Question: 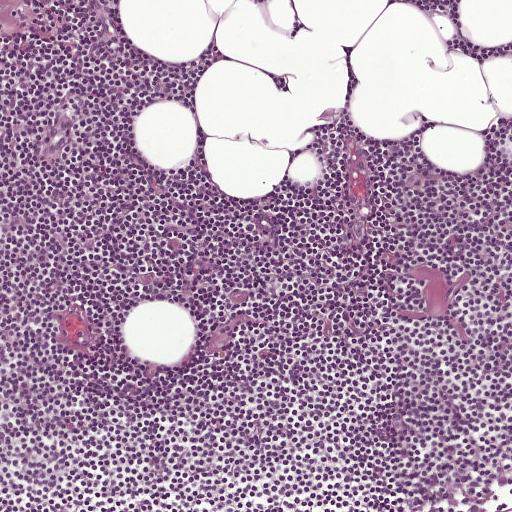
About what magnification does this crop show?

Choices:
 (A) about 40×
 (B) about 20×
 (C) about 2.5×
 (D) about 10×
 (E) about 5×

Answer: (D) about 10×
Lymph node section stained with H&E, from a whole-slide image of a breast-cancer sentinel node. Magnification about 10×, about 0.5 mm across the frame.